Image:
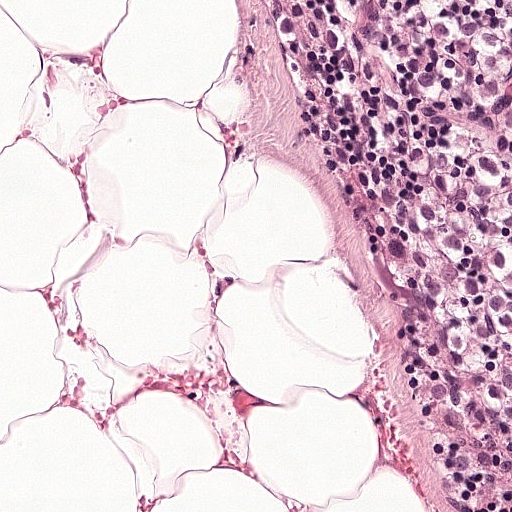
A 0.25-mm field of an H&E-stained sentinel lymph node from a breast-cancer patient (whole-slide image), shown at about 20×.
Question:
Which parts of this field are metastatic tumour?
Answer:
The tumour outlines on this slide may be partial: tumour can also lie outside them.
Metastatic tumour outline, simplified to 5 points and listed clockwise in crop pixels (x, y): (511, 0), (511, 511), (434, 404), (374, 234), (266, 4).
About 25% of the image area is annotated as tumour.